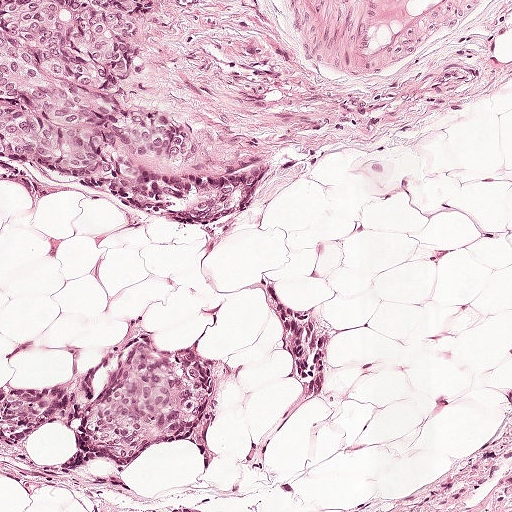
H&E-stained section of a sentinel lymph node (breast cancer), from a whole-slide image, viewed at about 10×: the field is about 0.5 mm across.
Metastatic tumour is annotated in this field.
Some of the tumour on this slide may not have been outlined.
Boundaries of two metastatic tumour regions, simplified and listed clockwise, largest first: region 1: (0, 0), (511, 0), (511, 75), (484, 87), (425, 172), (340, 258), (137, 263), (0, 229); region 2: (148, 344), (201, 365), (222, 408), (222, 434), (206, 477), (185, 493), (110, 509), (0, 511), (0, 349).
The annotated tumour makes up about 55% of the crop.